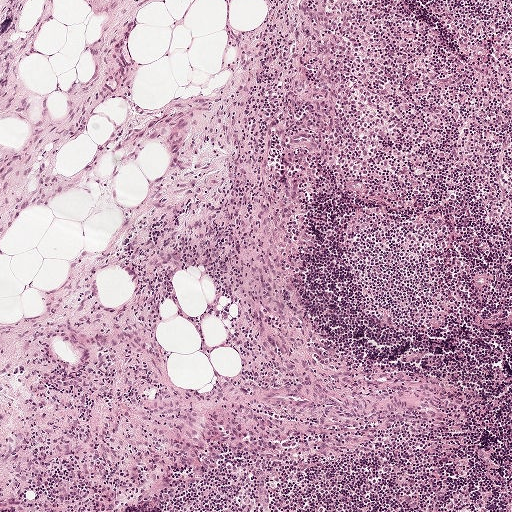
This is a crop of a whole-slide image: an H&E-stained breast-cancer sentinel lymph node section at roughly 5× magnification (the crop spans about 1 mm).